A 0.46-mm field of an H&E-stained sentinel lymph node from a breast-cancer patient (whole-slide image), shown at about 10×.
Image:
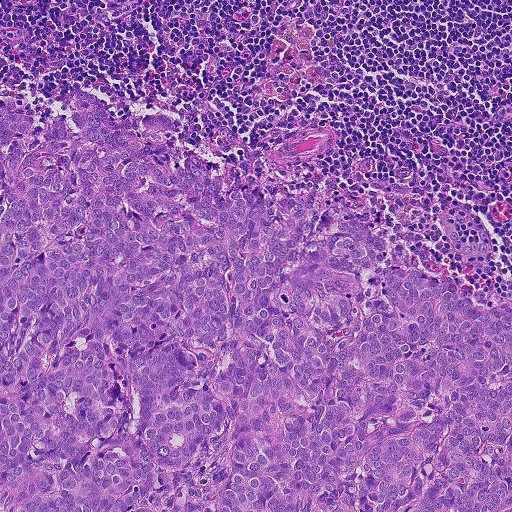
Question:
Is any metastatic breast cancer visible in this crop?
Answer:
Yes.
The outlined metastatic tumour's edge, as a closed clockwise path of 23 points: (94, 83), (138, 100), (210, 102), (182, 136), (194, 149), (234, 130), (266, 149), (268, 165), (340, 174), (350, 203), (382, 179), (484, 217), (480, 261), (452, 253), (430, 211), (403, 228), (415, 258), (464, 295), (507, 299), (511, 511), (0, 511), (0, 98), (38, 106).
About 70% of the image area is annotated as tumour.